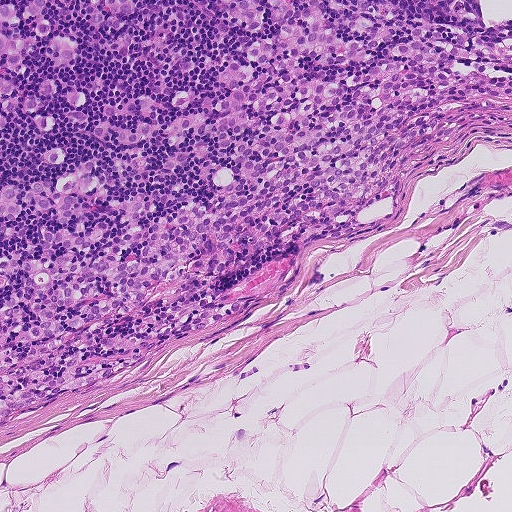
A 0.46-mm field of an H&E-stained sentinel lymph node from a breast-cancer patient (whole-slide image), shown at about 10×.